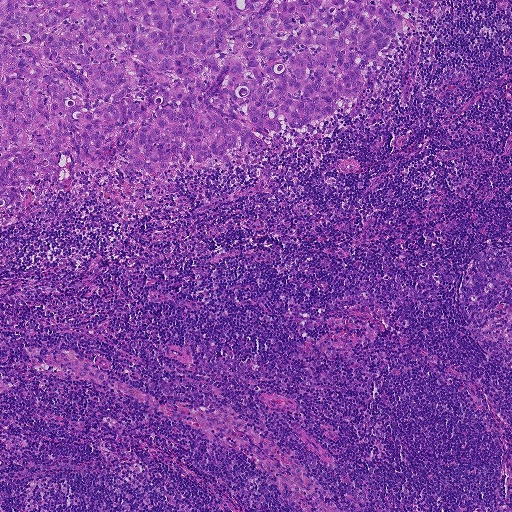
This is a crop of a whole-slide image: an H&E-stained breast-cancer sentinel lymph node section at roughly 5× magnification (the crop spans about 0.93 mm).
The outlined metastatic tumour's edge, as a closed clockwise path of 17 points: (0, 0), (419, 1), (402, 37), (365, 66), (356, 96), (336, 100), (316, 123), (277, 131), (270, 143), (241, 146), (231, 167), (130, 170), (140, 126), (94, 151), (76, 180), (36, 178), (2, 209).
The annotated tumour makes up about 20% of the crop.